Lymph node section stained with H&E, from a whole-slide image of a breast-cancer sentinel node. Magnification about 2.5×, about 2.0 mm across the frame.
Image:
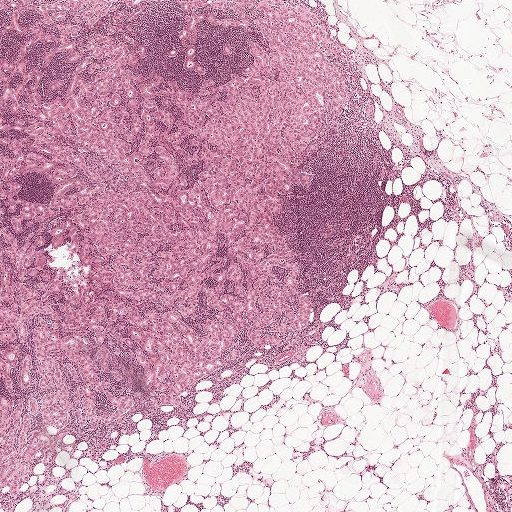
Question:
Describe where the metastatic carcinoma lies in this crop.
Answer:
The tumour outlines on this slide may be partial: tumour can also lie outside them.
Outlines of three tumour regions, largest first (closed clockwise paths, crop pixels): region 1: (283, 0), (320, 18), (347, 102), (298, 156), (310, 185), (271, 212), (299, 264), (272, 272), (298, 270), (310, 300), (304, 329), (261, 328), (278, 346), (241, 329), (202, 347), (204, 285), (234, 291), (231, 261), (247, 284), (245, 270), (238, 262), (226, 253), (223, 234), (188, 316), (89, 283), (115, 254), (76, 214), (197, 178), (198, 138), (191, 167), (168, 141), (169, 80), (229, 81), (248, 38), (268, 54), (254, 28), (202, 24), (196, 77), (183, 15); region 2: (0, 393), (8, 399), (13, 407), (17, 397), (20, 397), (23, 404), (22, 416), (27, 413), (31, 416), (28, 430), (25, 434), (26, 438), (28, 439), (37, 429), (39, 437), (27, 476), (20, 487), (19, 493), (14, 498), (7, 498), (10, 488), (6, 487), (0, 498); region 3: (55, 0), (118, 0), (114, 4), (117, 7), (115, 11), (111, 13), (105, 13), (91, 23), (82, 20), (81, 17), (78, 16), (72, 18), (71, 9), (66, 12), (66, 20), (59, 21), (44, 18), (34, 12), (21, 9), (24, 4), (44, 5).
The annotated tumour makes up about 20% of the crop.